Image:
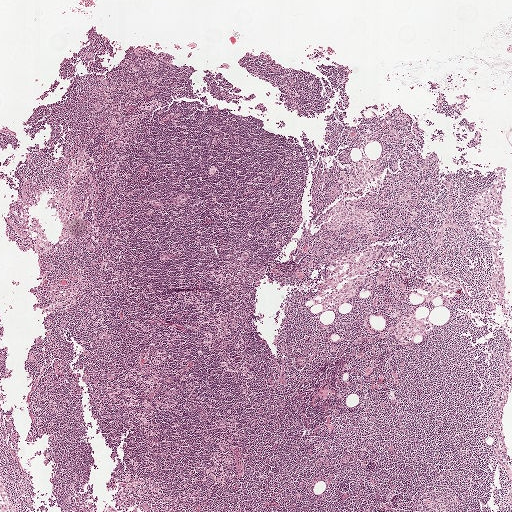
H&E-stained section of a sentinel lymph node (breast cancer), from a whole-slide image, viewed at about 2.5×: the field is about 2.0 mm across.
Question:
Does this lymph node field contain metastatic tumour?
Answer:
No: no metastatic tumour is outlined anywhere in this field.